Question: 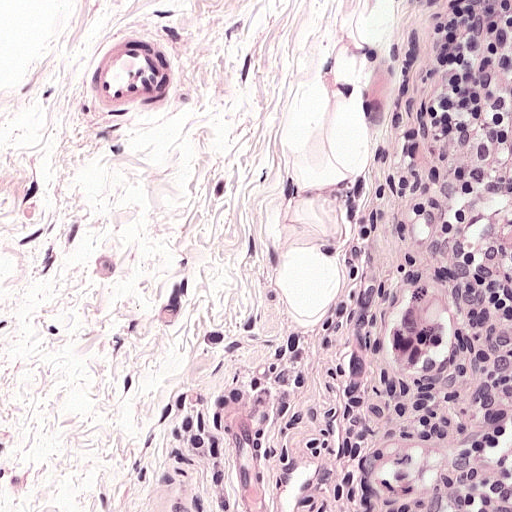
H&E-stained section of a sentinel lymph node (breast cancer), from a whole-slide image, viewed at about 20×: the field is about 0.25 mm across.
Roughly what share of this field is metastatic tumour?

Choices:
 (A) about 50% or more
 (B) about 5% or less
 (C) about 10% to 20%
 (D) about 25% to 45%
 (E) none: no tumour is outlined

Answer: (B) about 5% or less
Under 5% of the field is tumour.
Metastatic tumour outline, simplified to 10 points and listed clockwise in crop pixels (x, y): (422, 280), (442, 294), (452, 330), (446, 362), (428, 376), (408, 376), (394, 364), (392, 327), (397, 308), (408, 294).
Question: 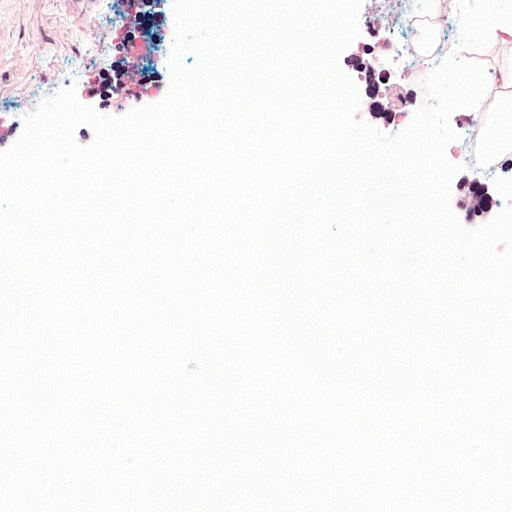
Lymph node section stained with H&E, from a whole-slide image of a breast-cancer sentinel node. Magnification about 20×, about 0.25 mm across the frame.
Roughly what share of this field is metastatic tumour?

Choices:
 (A) about 5% or less
 (B) none: no tumour is outlined
 (C) about 10% to 20%
 (D) about 50% or more
 (E) about 25% to 45%

Answer: (A) about 5% or less
Metastatic tumour outline, simplified to 6 points and listed clockwise in crop pixels (x, y): (354, 52), (384, 62), (423, 92), (401, 128), (368, 122), (342, 55).
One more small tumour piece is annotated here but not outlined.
Under 5% of the field is tumour.
Question: 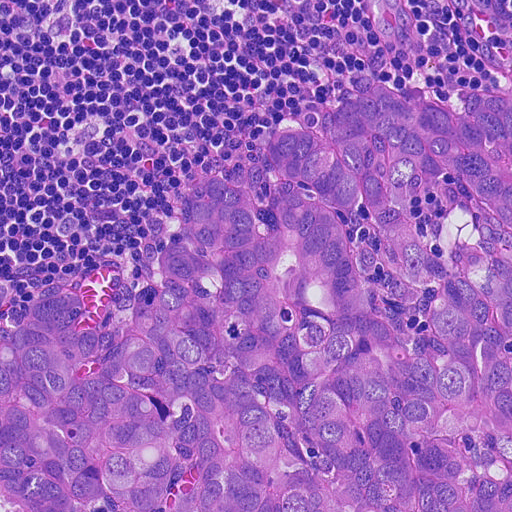
H&E-stained section of a sentinel lymph node (breast cancer), from a whole-slide image, viewed at about 20×: the field is about 0.23 mm across.
Roughly what share of this field is metastatic tumour?

Choices:
 (A) about 10% to 20%
 (B) none: no tumour is outlined
 (C) about 50% or more
 (D) about 5% or less
 (E) about 25% to 45%

Answer: (C) about 50% or more
About 65% of the field is tumour.
Metastatic tumour outline, simplified to 21 points and listed clockwise in crop pixels (x, y): (377, 77), (465, 110), (477, 88), (504, 95), (511, 85), (511, 511), (0, 511), (0, 338), (49, 286), (78, 289), (90, 314), (76, 328), (132, 321), (136, 291), (162, 276), (161, 246), (185, 193), (206, 173), (262, 158), (276, 132), (348, 84).
Question: 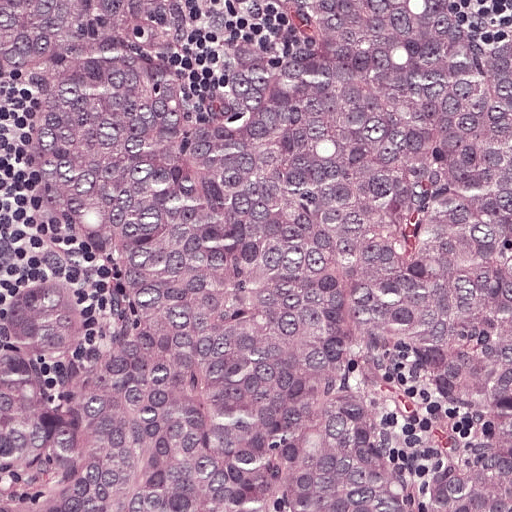
This is a crop of a whole-slide image: an H&E-stained breast-cancer sentinel lymph node section at roughly 20× magnification (the crop spans about 0.25 mm).
Roughly what share of this field is metastatic tumour?

Choices:
 (A) about 10% to 20%
 (B) none: no tumour is outlined
 (C) about 25% to 45%
 (D) about 50% or more
 (E) about 5% or less

Answer: (D) about 50% or more
About 90% of the field is tumour.
One metastatic tumour region; its boundary, reduced to 24 corners and listed clockwise: (0, 0), (200, 0), (182, 50), (152, 56), (201, 92), (274, 56), (296, 0), (451, 0), (482, 44), (511, 24), (511, 511), (0, 511), (0, 302), (12, 276), (68, 282), (88, 338), (38, 364), (60, 396), (102, 366), (130, 324), (120, 268), (57, 197), (20, 91), (0, 78).